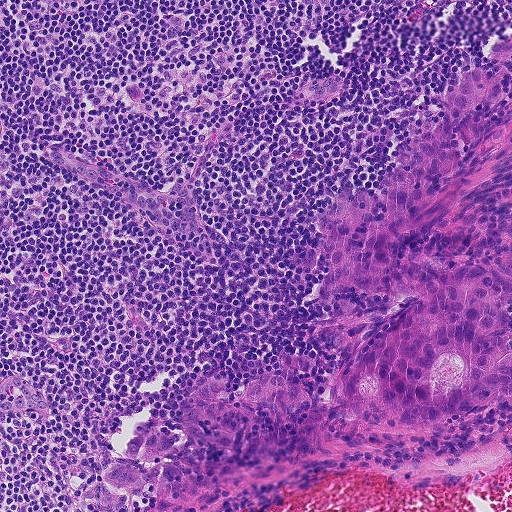
H&E-stained section of a sentinel lymph node (breast cancer), from a whole-slide image, viewed at about 10×: the field is about 0.46 mm across.
Outlines of two tumour regions, largest first (closed clockwise paths, crop pixels): region 1: (511, 33), (499, 104), (460, 124), (464, 156), (450, 182), (461, 191), (456, 205), (405, 254), (449, 270), (511, 264), (511, 305), (500, 309), (511, 316), (511, 392), (408, 434), (363, 428), (337, 411), (346, 368), (405, 302), (349, 290), (366, 330), (343, 347), (329, 342), (342, 299), (317, 286), (326, 274), (324, 214), (342, 190), (372, 189), (384, 174), (405, 168), (395, 151), (430, 132), (456, 79), (473, 68), (491, 76), (503, 61), (489, 58), (492, 44); region 2: (280, 352), (305, 354), (317, 365), (303, 374), (300, 382), (307, 405), (291, 409), (265, 403), (258, 407), (234, 432), (233, 448), (226, 452), (193, 444), (187, 438), (166, 454), (203, 478), (204, 494), (198, 501), (181, 502), (164, 496), (152, 484), (127, 489), (102, 478), (105, 470), (122, 464), (146, 467), (128, 460), (123, 454), (126, 446), (136, 434), (152, 427), (176, 434), (196, 379), (228, 374), (228, 390), (218, 398), (234, 402), (252, 374), (281, 374).
The annotated tumour makes up about 20% of the crop.